Lymph node section stained with H&E, from a whole-slide image of a breast-cancer sentinel node. Magnification about 20×, about 0.25 mm across the frame.
Question: 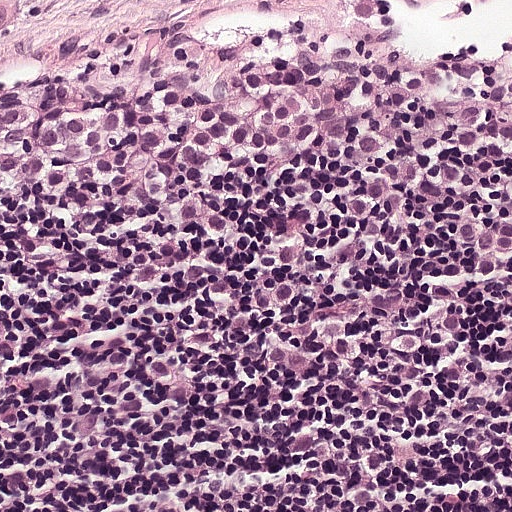
About how much of this crop is taken up by metastatic carcinoma?

Choices:
 (A) about 50% or more
 (B) none: no tumour is outlined
 (C) about 5% or less
 (D) about 25% to 45%
 (E) about 10% to 20%

Answer: (D) about 25% to 45%
About 40% of the field is tumour.
Tumour region outline (a closed clockwise path, crop pixels): (307, 0), (511, 0), (511, 228), (122, 228), (6, 242), (0, 60), (13, 54).